Question: 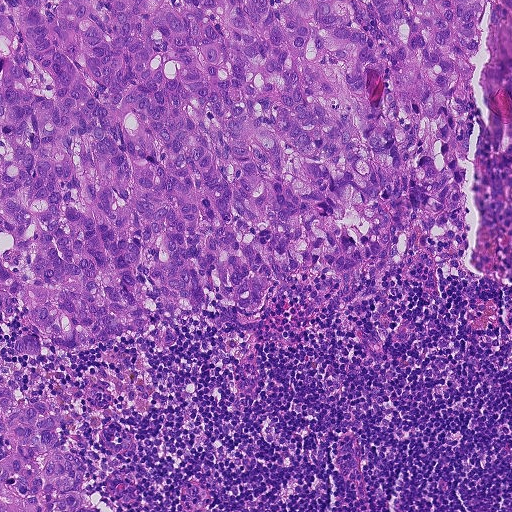
Lymph node section stained with H&E, from a whole-slide image of a breast-cancer sentinel node. Magnification about 10×, about 0.46 mm across the frame.
Estimate the proportion of this field that is metastatic tumour.

Choices:
 (A) about 5% or less
 (B) none: no tumour is outlined
 (C) about 10% to 20%
 (D) about 50% or more
 (E) about 25% to 45%

Answer: (D) about 50% or more
About 60% of the field is tumour.
Boundaries of two metastatic tumour regions, simplified and listed clockwise, largest first: region 1: (0, 0), (511, 0), (511, 222), (480, 187), (444, 213), (400, 224), (391, 245), (352, 270), (286, 274), (262, 310), (220, 302), (185, 321), (148, 300), (150, 322), (134, 338), (90, 352), (17, 349), (11, 338), (32, 332), (0, 312); region 2: (0, 394), (16, 407), (39, 412), (58, 426), (82, 464), (78, 486), (98, 511), (0, 511).